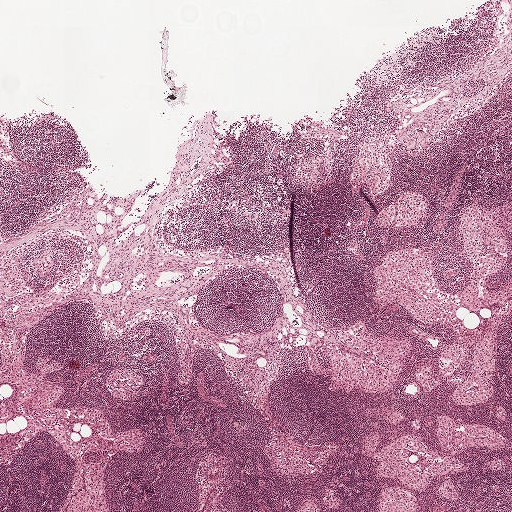
H&E-stained section of a sentinel lymph node (breast cancer), from a whole-slide image, viewed at about 2.5×: the field is about 2.0 mm across.
Question: Is there metastatic carcinoma in this field?
Answer: No. No metastatic tumour is outlined in this field.